This is a crop of a whole-slide image: an H&E-stained breast-cancer sentinel lymph node section at roughly 2.5× magnification (the crop spans about 2.0 mm).
Question: 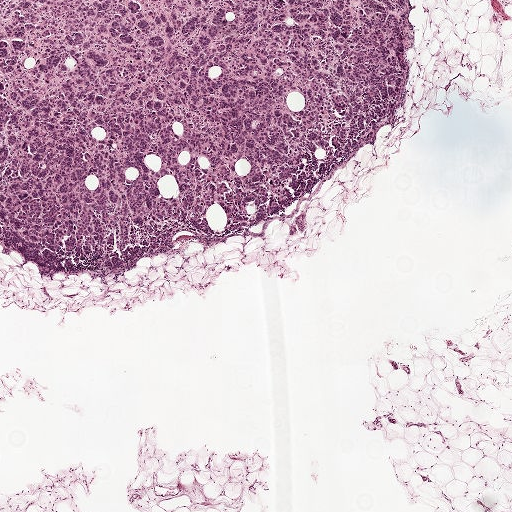
Estimate the proportion of this field that is metastatic tumour.

Choices:
 (A) about 50% or more
 (B) about 25% to 45%
 (C) about 5% or less
 (D) none: no tumour is outlined
 (E) about 10% to 20%

Answer: (B) about 25% to 45%
About 35% of the field is tumour.
The outlined metastatic tumour's edge, as a closed clockwise path of 11 points: (0, 0), (408, 0), (410, 78), (395, 123), (283, 211), (224, 244), (176, 235), (172, 250), (102, 281), (40, 278), (0, 244).